Lymph node section stained with H&E, from a whole-slide image of a breast-cancer sentinel node. Magnification about 20×, about 0.25 mm across the frame.
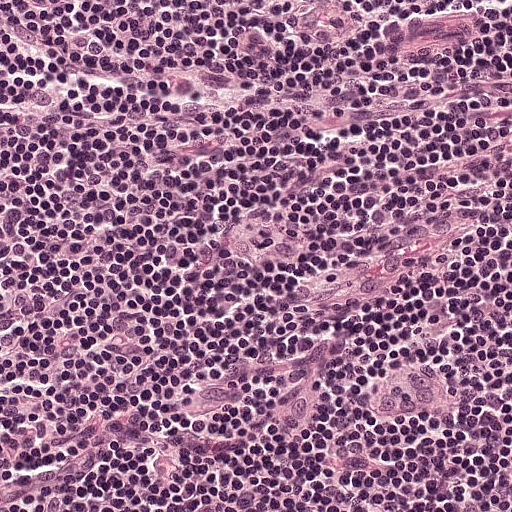
Question: Is any metastatic breast cancer visible in this crop?
Answer: No, this field holds no outlined metastasis.